Image:
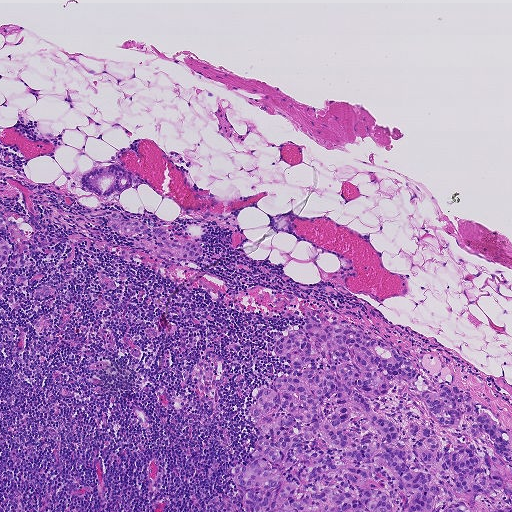
A 0.93-mm field of an H&E-stained sentinel lymph node from a breast-cancer patient (whole-slide image), shown at about 5×.
Question:
Which parts of this field are metastatic tumour? Answer with the outline of each region, in pixels.
Answer:
Four metastatic tumour regions, each outlined as a closed clockwise path in crop pixels (x, y), largest first: region 1: (340, 321), (388, 344), (470, 394), (511, 444), (511, 511), (243, 511), (246, 491), (233, 486), (232, 469), (253, 447), (255, 428), (243, 419), (250, 391), (288, 365), (271, 353), (272, 342), (309, 323); region 2: (120, 212), (125, 220), (136, 219), (145, 222), (150, 230), (159, 226), (169, 229), (171, 239), (180, 237), (190, 238), (200, 241), (204, 250), (200, 259), (190, 261), (169, 260), (159, 258), (132, 244), (133, 240), (140, 235), (124, 238), (119, 232), (109, 228), (107, 223), (109, 213); region 3: (0, 235), (10, 242), (10, 252), (0, 273); region 4: (0, 204), (6, 210), (7, 220), (4, 230), (0, 234).
About 15% of this field is tumour.